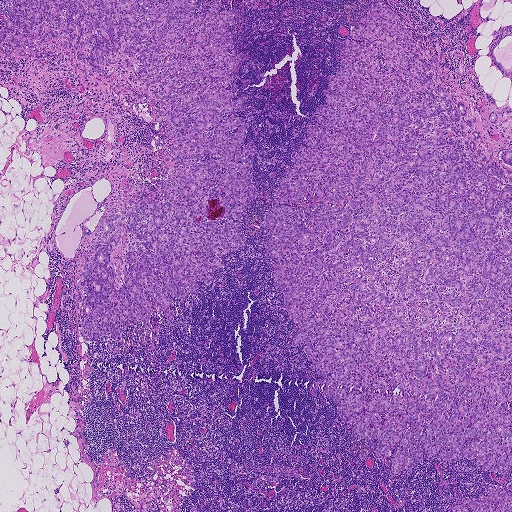
A 1.9-mm field of an H&E-stained sentinel lymph node from a breast-cancer patient (whole-slide image), shown at about 2.5×.
Outlines of three tumour regions, largest first (closed clockwise paths, crop pixels): region 1: (368, 8), (392, 10), (466, 104), (457, 126), (473, 121), (492, 161), (511, 149), (511, 473), (436, 457), (390, 476), (394, 448), (380, 462), (376, 436), (361, 446), (338, 403), (309, 393), (324, 376), (288, 343), (297, 326), (264, 252), (305, 123), (318, 126), (342, 42); region 2: (196, 0), (194, 16), (219, 2), (235, 15), (234, 57), (249, 52), (233, 83), (256, 152), (244, 249), (172, 300), (170, 323), (154, 304), (109, 349), (81, 337), (72, 292), (104, 218), (161, 191), (166, 110), (122, 58), (105, 80), (62, 47), (0, 57), (0, 19), (16, 2); region 3: (511, 480), (511, 511), (446, 511), (448, 507), (452, 503), (461, 500), (465, 497), (470, 496), (477, 498), (481, 495), (486, 496), (488, 493), (485, 492), (485, 487), (489, 484), (499, 485), (506, 489), (506, 484).
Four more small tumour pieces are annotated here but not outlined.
About 50% of the image area is annotated as tumour.